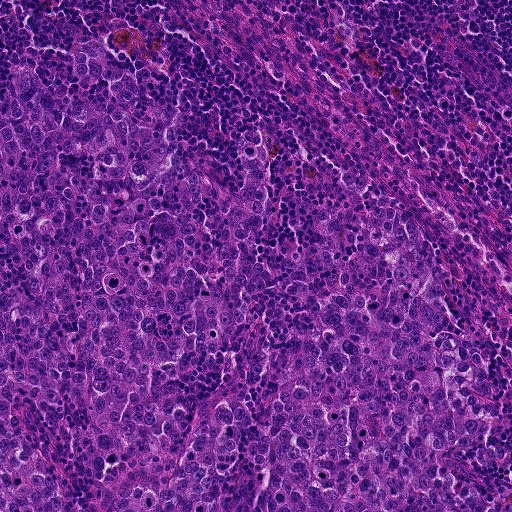
Lymph node section stained with H&E, from a whole-slide image of a breast-cancer sentinel node. Magnification about 10×, about 0.46 mm across the frame.
Boundaries of two metastatic tumour regions, simplified and listed clockwise, largest first: region 1: (104, 40), (140, 102), (89, 94), (218, 189), (243, 180), (233, 136), (268, 141), (271, 286), (215, 370), (167, 382), (189, 402), (248, 403), (294, 364), (326, 244), (418, 259), (491, 374), (448, 448), (453, 511), (0, 511), (12, 70), (62, 85), (74, 42); region 2: (511, 477), (511, 511), (490, 511), (500, 498).
Tumour covers about 55% of the frame.